Lymph node section stained with H&E, from a whole-slide image of a breast-cancer sentinel node. Magnification about 2.5×, about 1.9 mm across the frame.
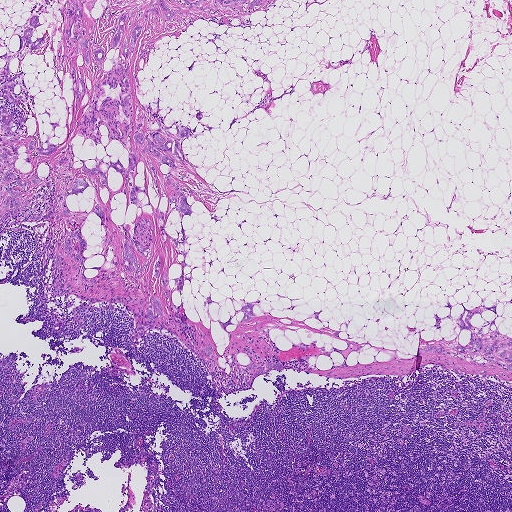
Eight metastatic tumour regions, each outlined as a closed clockwise path in crop pixels (x, y), largest first: region 1: (19, 81), (22, 88), (13, 89), (22, 96), (14, 116), (22, 112), (29, 118), (15, 120), (19, 134), (36, 139), (36, 147), (46, 148), (48, 138), (57, 148), (40, 155), (23, 140), (16, 172), (24, 180), (36, 174), (40, 182), (26, 191), (16, 182), (11, 185), (41, 217), (20, 217), (29, 209), (0, 223), (0, 111), (13, 106), (2, 88); region 2: (483, 303), (486, 310), (481, 314), (474, 316), (470, 323), (477, 333), (488, 323), (483, 328), (481, 332), (483, 334), (488, 332), (490, 323), (496, 314), (499, 316), (489, 328), (493, 331), (497, 328), (500, 333), (497, 343), (511, 339), (511, 372), (508, 372), (503, 365), (489, 362), (480, 356), (457, 353), (457, 340), (464, 346), (471, 339), (470, 331), (465, 329), (460, 331), (456, 324), (463, 306), (465, 310), (462, 318), (466, 325), (464, 320), (468, 312); region 3: (160, 0), (163, 0), (165, 3), (169, 7), (175, 8), (182, 4), (181, 1), (179, 0), (211, 0), (207, 6), (202, 9), (190, 10), (181, 12), (178, 13), (176, 15), (170, 18), (167, 18), (162, 12), (162, 9), (158, 5), (158, 1); region 4: (246, 347), (249, 349), (252, 353), (258, 354), (257, 356), (254, 359), (254, 361), (256, 362), (260, 360), (261, 362), (256, 368), (264, 367), (267, 363), (270, 362), (276, 364), (279, 362), (281, 363), (282, 365), (282, 368), (281, 370), (278, 371), (275, 369), (272, 370), (268, 373), (267, 376), (265, 374), (255, 377), (253, 376), (251, 372), (248, 369), (246, 366), (250, 363), (250, 361), (248, 355), (247, 354); region 5: (35, 15), (38, 15), (40, 23), (43, 24), (42, 25), (36, 27), (32, 32), (31, 38), (33, 42), (40, 37), (43, 36), (43, 39), (41, 45), (39, 47), (31, 51), (26, 47), (25, 45), (25, 39), (23, 33), (24, 30), (26, 28), (32, 27), (28, 23), (29, 20), (30, 18); region 6: (246, 302), (256, 304), (255, 305), (252, 309), (252, 311), (254, 312), (256, 315), (252, 318), (250, 320), (248, 321), (246, 321), (238, 324), (242, 318), (244, 314), (243, 312), (241, 312), (239, 312), (232, 318), (231, 320), (231, 322), (232, 323), (237, 325), (235, 325), (231, 324), (227, 325), (226, 327), (226, 330), (227, 331), (223, 329), (217, 320), (223, 322), (227, 321), (229, 319), (230, 315), (233, 316), (234, 314), (234, 310), (240, 309), (242, 306), (246, 305); region 7: (137, 25), (140, 25), (142, 27), (141, 33), (135, 43), (131, 58), (128, 53), (127, 59), (121, 50), (125, 35), (129, 46), (132, 29); region 8: (84, 29), (88, 37), (88, 40), (88, 56), (89, 61), (88, 63), (86, 62), (83, 57), (84, 49), (81, 48), (77, 53), (71, 55), (74, 49), (77, 37), (81, 33), (82, 30).
One more annotated tumour region covers about 5% of the frame and lies mostly in its top left.
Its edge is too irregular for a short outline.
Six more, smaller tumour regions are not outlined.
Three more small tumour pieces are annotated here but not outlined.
About 5% of the image area is annotated as tumour.